H&E-stained section of a sentinel lymph node (breast cancer), from a whole-slide image, viewed at about 10×: the field is about 0.46 mm across.
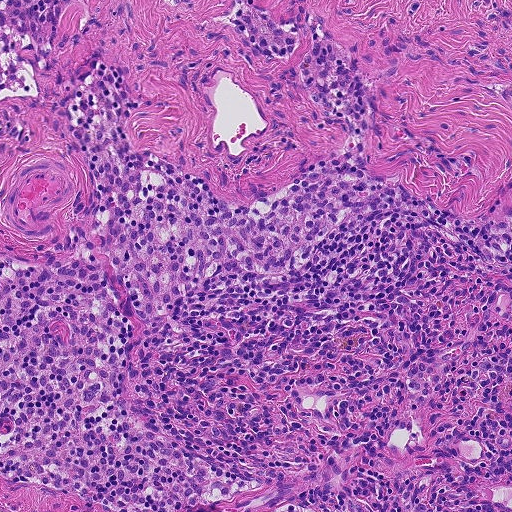
Question: Is there metastatic carcinoma in this field?
Answer: No. No metastatic tumour is outlined in this field.